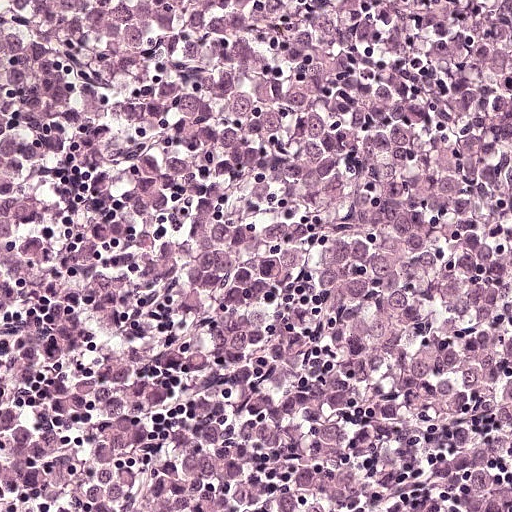
This is a crop of a whole-slide image: an H&E-stained breast-cancer sentinel lymph node section at roughly 20× magnification (the crop spans about 0.25 mm).